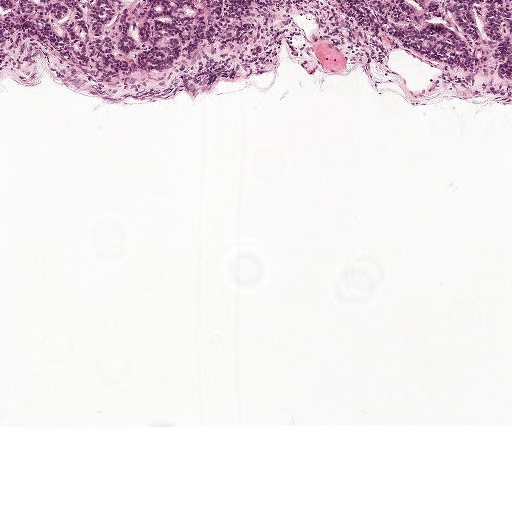
H&E-stained section of a sentinel lymph node (breast cancer), from a whole-slide image, viewed at about 5×: the field is about 1 mm across.
Boundaries of two metastatic tumour regions, simplified and listed clockwise, largest first: region 1: (0, 0), (319, 2), (263, 7), (226, 20), (212, 29), (181, 70), (141, 81), (95, 83), (58, 60), (47, 44), (0, 52); region 2: (511, 0), (511, 81), (437, 62), (318, 1).
Tumour covers about 10% of the frame.